H&E-stained section of a sentinel lymph node (breast cancer), from a whole-slide image, viewed at about 10×: the field is about 0.5 mm across.
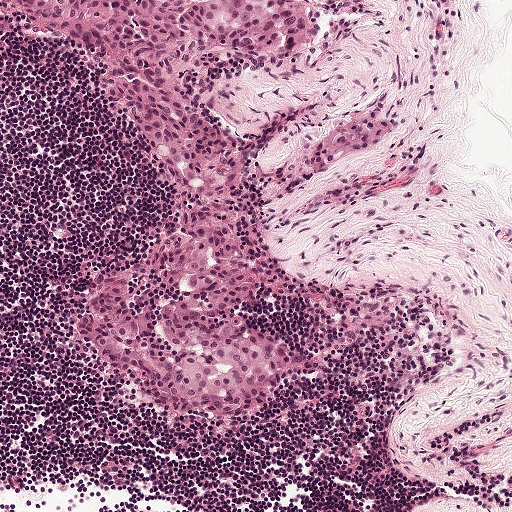
Boundaries of two metastatic tumour regions, simplified and listed clockwise, largest first: region 1: (0, 0), (292, 0), (312, 17), (311, 39), (288, 51), (240, 46), (198, 60), (198, 94), (234, 156), (263, 266), (239, 317), (298, 361), (278, 402), (198, 427), (82, 360), (77, 312), (165, 244), (172, 206), (148, 144), (79, 55), (1, 41); region 2: (379, 101), (394, 121), (395, 128), (389, 136), (362, 152), (337, 174), (328, 176), (308, 174), (302, 161), (309, 142), (322, 131), (363, 106).
The annotated tumour makes up about 25% of the crop.